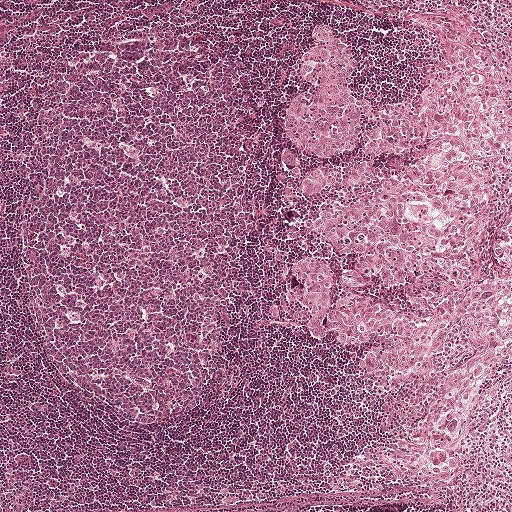
H&E-stained section of a sentinel lymph node (breast cancer), from a whole-slide image, viewed at about 5×: the field is about 1 mm across.
Outlines of two tumour regions, largest first (closed clockwise paths, crop pixels): region 1: (443, 10), (511, 51), (511, 353), (460, 480), (389, 492), (349, 476), (351, 454), (381, 420), (379, 398), (343, 350), (267, 308), (285, 284), (291, 245), (279, 207), (282, 111), (302, 89), (295, 54), (317, 18), (335, 24), (363, 86), (378, 95), (408, 96), (437, 59); region 2: (502, 0), (511, 0), (511, 25), (509, 19), (509, 15), (508, 15), (504, 4), (503, 1).
About 30% of the image area is annotated as tumour.